Question: 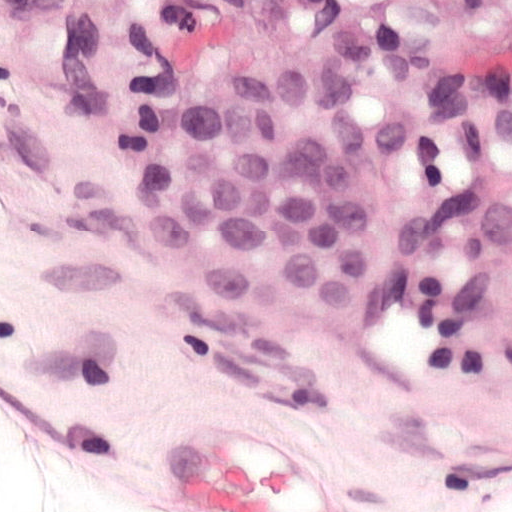
About what magnification does this crop show?

Choices:
 (A) about 2.5×
 (B) about 5×
 (C) about 20×
 (D) about 40×
 (E) about 10×

Answer: (D) about 40×
This is a crop of a whole-slide image: an H&E-stained breast-cancer sentinel lymph node section at roughly 40× magnification (the crop spans about 0.12 mm).
The outlined metastatic tumour's edge, as a closed clockwise path of 10 points: (307, 43), (396, 73), (442, 164), (421, 275), (347, 349), (248, 371), (154, 322), (119, 223), (137, 117), (208, 48).
Tumour covers about 30% of the frame.